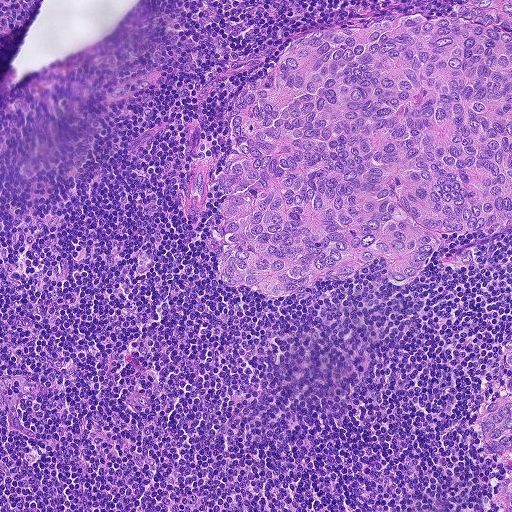
H&E-stained section of a sentinel lymph node (breast cancer), from a whole-slide image, viewed at about 10×: the field is about 0.46 mm across.
Outlines of two tumour regions, largest first (closed clockwise paths, crop pixels): region 1: (457, 0), (511, 0), (511, 225), (444, 237), (408, 286), (392, 288), (382, 259), (286, 296), (230, 285), (208, 228), (217, 192), (208, 174), (229, 138), (228, 96), (304, 30), (392, 10), (454, 11); region 2: (511, 329), (511, 511), (502, 511), (496, 490), (502, 471), (509, 464), (492, 454), (478, 438), (477, 418), (486, 399), (504, 389), (501, 349), (509, 330).
About 30% of the image area is annotated as tumour.